Image:
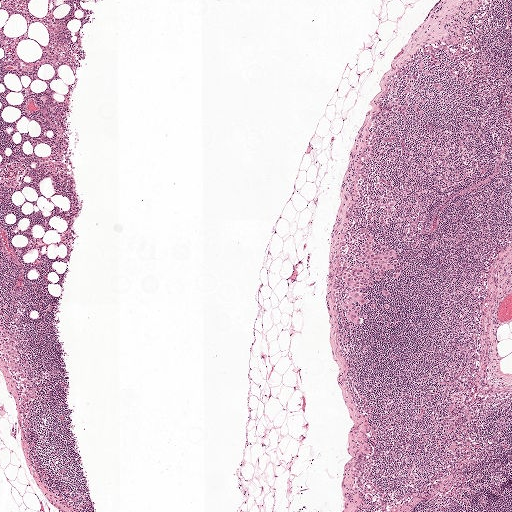
This is a crop of a whole-slide image: an H&E-stained breast-cancer sentinel lymph node section at roughly 2.5× magnification (the crop spans about 2.0 mm).
Question:
Describe where the metastatic carcinoma lies in this crop.
Answer:
Metastatic tumour outline, simplified to 24 points and listed clockwise in crop pixels (x, y): (355, 225), (366, 226), (374, 249), (391, 247), (396, 251), (395, 264), (401, 273), (397, 280), (387, 270), (382, 280), (363, 292), (372, 304), (366, 307), (360, 303), (358, 310), (362, 317), (358, 323), (353, 324), (345, 319), (338, 305), (339, 298), (345, 292), (339, 275), (357, 263).
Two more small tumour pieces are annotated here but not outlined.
Tumour covers under 5% of the frame.